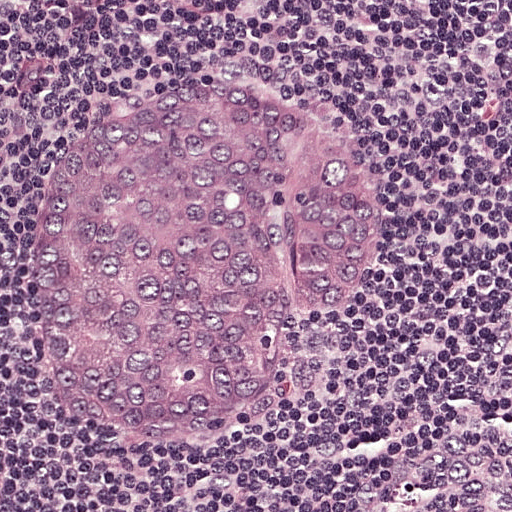
H&E-stained section of a sentinel lymph node (breast cancer), from a whole-slide image, viewed at about 20×: the field is about 0.25 mm across.
Question: Outline the metastatic carcinoma in this image, as closed paths of (x, y) pixel coordinates.
Answer: One metastatic tumour region; its boundary, reduced to 12 corners and listed clockwise: (189, 71), (304, 94), (342, 120), (376, 204), (364, 293), (327, 376), (184, 451), (97, 428), (64, 398), (30, 313), (31, 224), (67, 136).
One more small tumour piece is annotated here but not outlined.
Tumour covers about 40% of the frame.